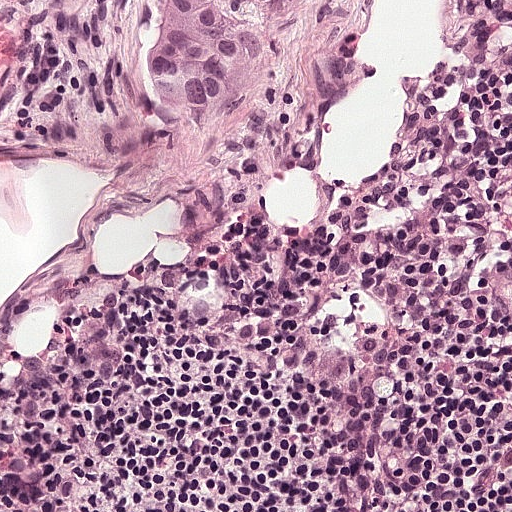
This is a crop of a whole-slide image: an H&E-stained breast-cancer sentinel lymph node section at roughly 20× magnification (the crop spans about 0.25 mm).
The outlined metastatic tumour's edge, as a closed clockwise path of 9 points: (164, 0), (313, 0), (280, 34), (254, 95), (222, 102), (214, 120), (174, 119), (150, 108), (148, 80).
About 5% of this field is tumour.